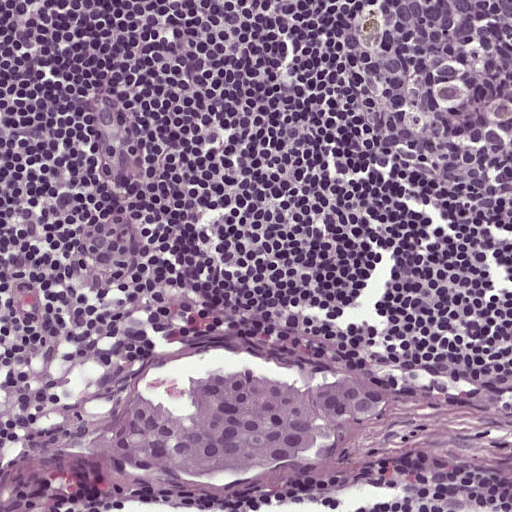
This is a crop of a whole-slide image: an H&E-stained breast-cancer sentinel lymph node section at roughly 20× magnification (the crop spans about 0.25 mm).
Tumour region outline (a closed clockwise path, crop pixels): (246, 368), (308, 383), (350, 376), (378, 384), (391, 396), (375, 419), (342, 428), (335, 439), (321, 442), (313, 456), (284, 464), (200, 476), (154, 473), (86, 452), (90, 443), (107, 415), (131, 394), (144, 387), (184, 412), (187, 384), (197, 374).
About 10% of this field is tumour.